H&E-stained section of a sentinel lymph node (breast cancer), from a whole-slide image, viewed at about 20×: the field is about 0.23 mm across.
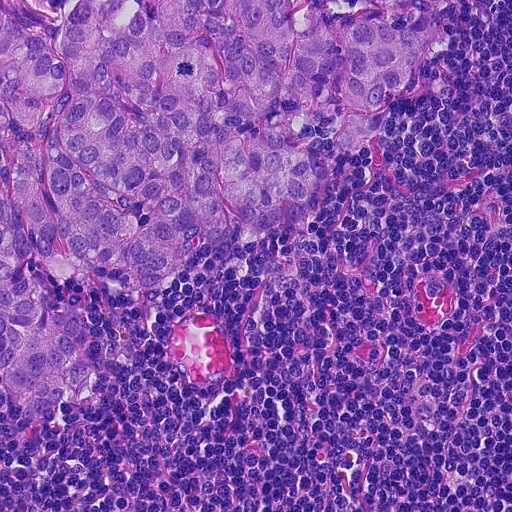
The outlined metastatic tumour's edge, as a closed clockwise path of 21 points: (0, 0), (451, 0), (442, 22), (453, 33), (423, 58), (416, 98), (380, 115), (363, 152), (334, 164), (321, 202), (294, 231), (214, 246), (154, 298), (114, 302), (76, 284), (46, 292), (86, 302), (103, 338), (105, 379), (86, 416), (7, 414).
About 45% of the image area is annotated as tumour.